Question: 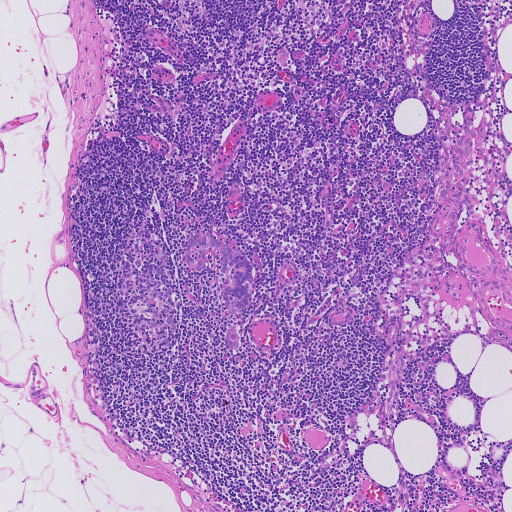
At roughly what magnification is this field shown?

Choices:
 (A) about 40×
 (B) about 5×
 (C) about 10×
 (D) about 20×
 (E) about 2.5×

Answer: (B) about 5×
H&E-stained section of a sentinel lymph node (breast cancer), from a whole-slide image, viewed at about 5×: the field is about 0.93 mm across.
Boundaries of two metastatic tumour regions, simplified and listed clockwise, largest first: region 1: (203, 230), (237, 249), (253, 265), (253, 288), (247, 310), (231, 313), (225, 304), (224, 298), (220, 296), (222, 282), (226, 276), (220, 270), (222, 266), (220, 250), (212, 247), (208, 249), (205, 259), (207, 266), (198, 272), (188, 266), (184, 260), (190, 238); region 2: (230, 328), (233, 328), (240, 337), (240, 346), (238, 349), (229, 346), (225, 343), (224, 336).
The annotated tumour makes up under 5% of the crop.